Question: 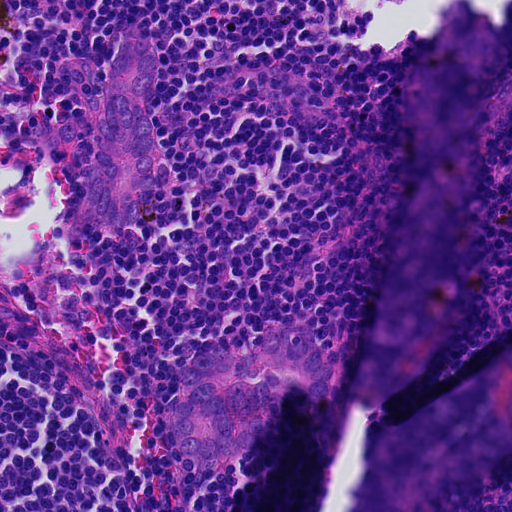
A 0.23-mm field of an H&E-stained sentinel lymph node from a breast-cancer patient (whole-slide image), shown at about 20×.
Estimate the proportion of this field that is metastatic tumour.

Choices:
 (A) about 10% to 20%
 (B) none: no tumour is outlined
 (C) about 50% or more
 (D) about 5% or less
 (E) about 25% to 45%

Answer: (A) about 10% to 20%
About 10% of the field is tumour.
Two metastatic tumour regions, each outlined as a closed clockwise path in crop pixels (x, y), largest first: region 1: (294, 323), (336, 366), (336, 386), (322, 402), (300, 400), (282, 410), (263, 446), (226, 468), (208, 471), (188, 466), (174, 452), (168, 410), (178, 374), (193, 359), (211, 352), (239, 350); region 2: (142, 29), (158, 50), (150, 108), (152, 128), (166, 168), (163, 188), (145, 225), (107, 236), (92, 225), (84, 208), (78, 146), (54, 142), (58, 120), (67, 112), (83, 126), (87, 158), (114, 94), (112, 54), (122, 36).